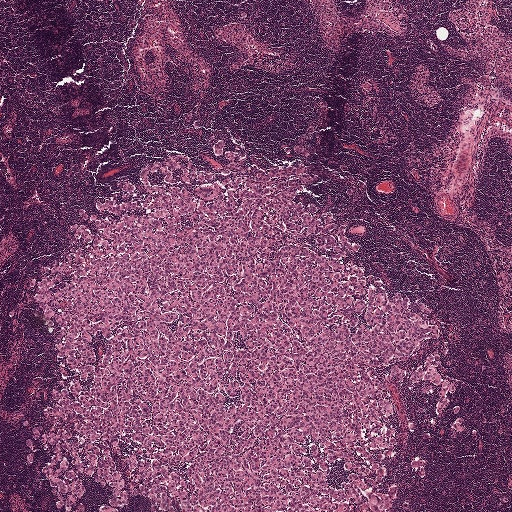
Lymph node section stained with H&E, from a whole-slide image of a breast-cancer sentinel node. Magnification about 2.5×, about 2.0 mm across the frame.
Outlines of two tumour regions, largest first (closed clockwise paths, crop pixels): region 1: (222, 139), (278, 169), (304, 145), (303, 202), (430, 308), (465, 429), (435, 414), (434, 387), (390, 380), (380, 511), (96, 511), (109, 490), (85, 477), (84, 511), (53, 511), (25, 461), (59, 379), (28, 280), (157, 159), (208, 170); region 2: (418, 458), (425, 462), (425, 472), (423, 477), (416, 475), (413, 466), (410, 464), (410, 461).
Tumour covers about 45% of the frame.